A 0.12-mm field of an H&E-stained sentinel lymph node from a breast-cancer patient (whole-slide image), shown at about 40×.
Image:
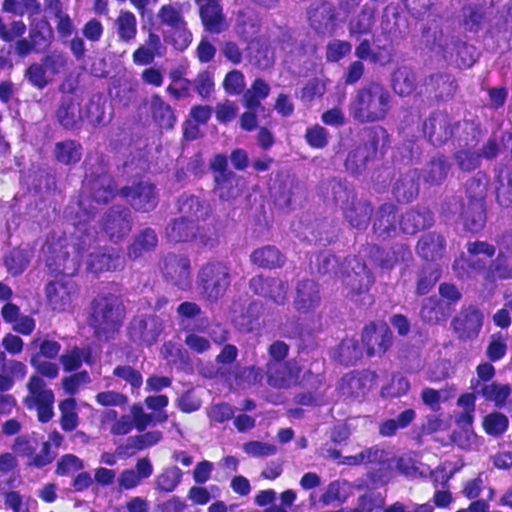
Question:
Show where the tumour is in this image.
Answer:
One metastatic tumour region; its boundary, reduced to 24 corners and listed clockwise: (231, 0), (511, 0), (511, 41), (485, 57), (476, 93), (511, 128), (511, 267), (458, 383), (277, 403), (156, 384), (109, 345), (13, 314), (0, 277), (0, 189), (84, 27), (174, 110), (192, 169), (254, 167), (315, 160), (349, 110), (364, 45), (321, 89), (257, 81), (214, 37).
Tumour covers about 60% of the frame.